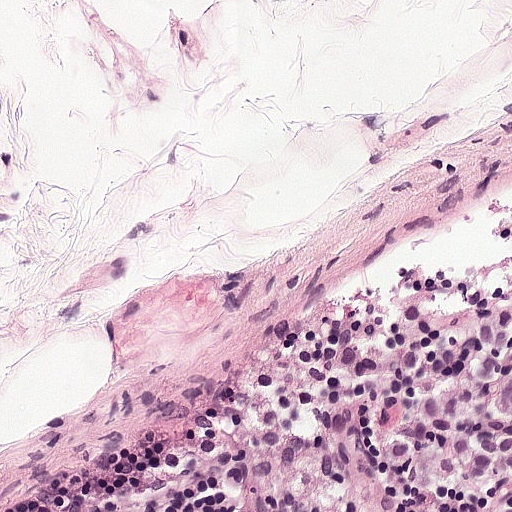
Lymph node section stained with H&E, from a whole-slide image of a breast-cancer sentinel node. Magnification about 20×, about 0.25 mm across the frame.
The outlined metastatic tumour's edge, as a closed clockwise path of 9 points: (511, 265), (511, 494), (397, 497), (328, 474), (299, 450), (284, 420), (280, 385), (369, 360), (440, 332).
About 15% of this field is tumour.